Image:
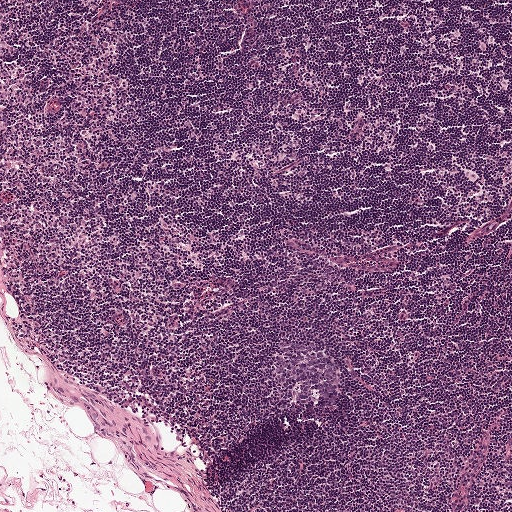
H&E-stained section of a sentinel lymph node (breast cancer), from a whole-slide image, viewed at about 5×: the field is about 1 mm across.
Question:
Is any metastatic breast cancer visible in this crop?
Answer:
No: no metastatic tumour is outlined anywhere in this field.